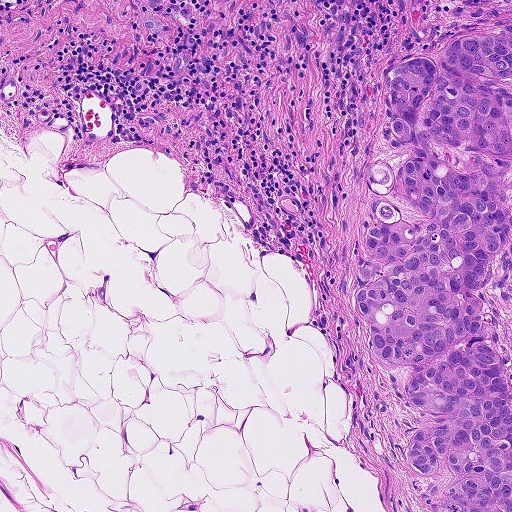
Lymph node section stained with H&E, from a whole-slide image of a breast-cancer sentinel node. Magnification about 10×, about 0.46 mm across the frame.
Question: Does this lymph node field contain metastatic tumour?
Answer: Yes.
Tumour region outline (a closed clockwise path, crop pixels): (511, 32), (511, 166), (502, 188), (511, 235), (477, 293), (511, 383), (511, 511), (431, 511), (405, 468), (403, 446), (423, 414), (402, 402), (416, 371), (374, 356), (353, 306), (371, 210), (362, 164), (383, 156), (397, 168), (412, 158), (380, 134), (393, 67), (436, 55), (463, 33).
The annotated tumour makes up about 20% of the crop.

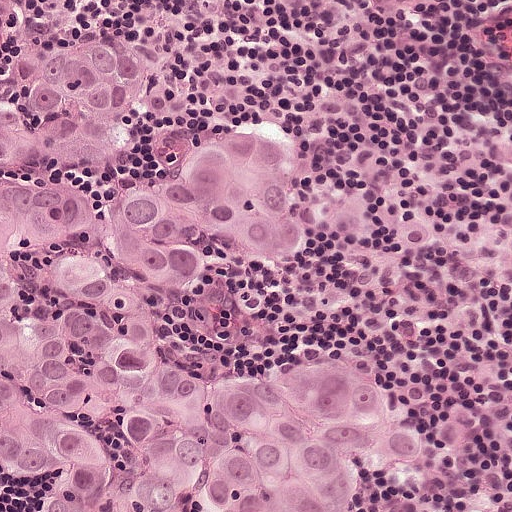
Lymph node section stained with H&E, from a whole-slide image of a breast-cancer sentinel node. Magnification about 20×, about 0.25 mm across the frame.
Question: Does this lymph node field contain metastatic tumour?
Answer: Yes.
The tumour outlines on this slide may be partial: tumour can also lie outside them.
Metastatic tumour outline, simplified to 21 points and listed clockwise in crop pixels (x, y): (161, 40), (180, 61), (164, 106), (80, 167), (102, 204), (182, 194), (206, 143), (275, 124), (336, 224), (300, 266), (214, 256), (178, 352), (360, 364), (438, 472), (365, 472), (358, 511), (60, 498), (62, 479), (0, 466), (0, 117), (64, 52).
About 45% of the image area is annotated as tumour.

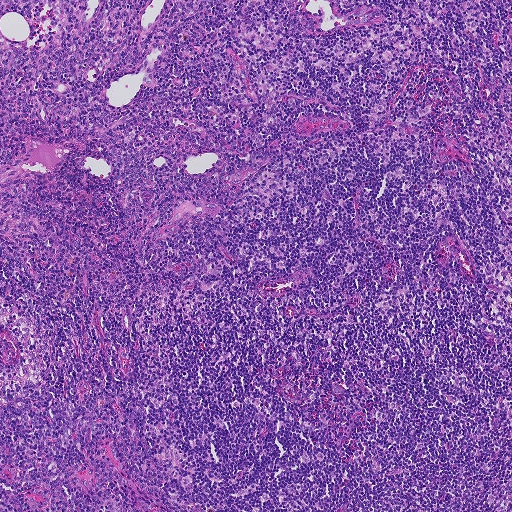
Lymph node section stained with H&E, from a whole-slide image of a breast-cancer sentinel node. Magnification about 5×, about 0.93 mm across the frame.
Question: Does this lymph node field contain metastatic tumour?
Answer: No. No metastatic tumour is outlined in this field.

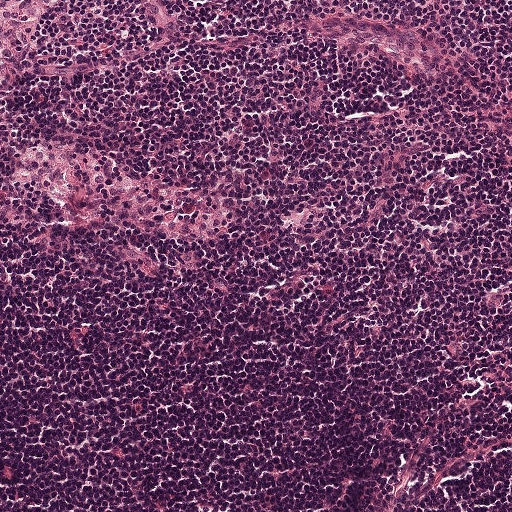
Lymph node section stained with H&E, from a whole-slide image of a breast-cancer sentinel node. Magnification about 10×, about 0.5 mm across the frame.
Question: Does this lymph node field contain metastatic tumour?
Answer: No: no metastatic tumour is outlined anywhere in this field.